H&E-stained section of a sentinel lymph node (breast cancer), from a whole-slide image, viewed at about 5×: the field is about 1 mm across.
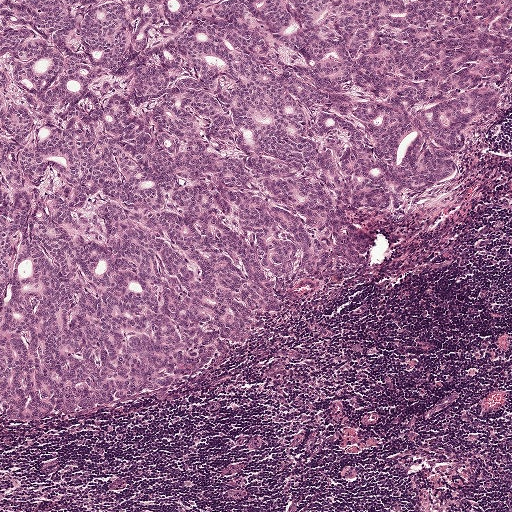
One metastatic tumour region; its boundary, reduced to 13 corners and listed clockwise: (0, 0), (511, 0), (511, 78), (482, 136), (427, 194), (368, 218), (354, 274), (330, 283), (304, 271), (261, 338), (182, 382), (89, 420), (0, 426).
Tumour covers about 60% of the frame.